Image:
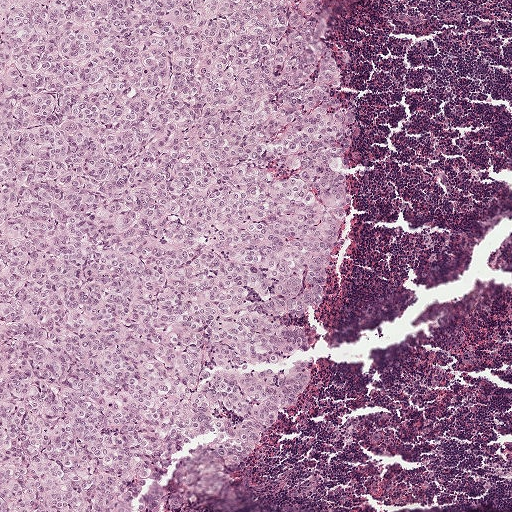
Lymph node section stained with H&E, from a whole-slide image of a breast-cancer sentinel node. Magnification about 5×, about 1 mm across the frame.
Question:
Does this lymph node field contain metastatic tumour?
Answer:
Yes.
Tumour region outline (a closed clockwise path, crop pixels): (0, 0), (318, 0), (296, 61), (306, 76), (332, 56), (342, 65), (340, 100), (356, 118), (349, 149), (327, 162), (346, 178), (351, 209), (323, 298), (286, 317), (306, 334), (302, 352), (237, 370), (300, 370), (305, 383), (239, 461), (220, 454), (212, 431), (101, 511), (0, 511).
Tumour covers about 60% of the frame.